Image:
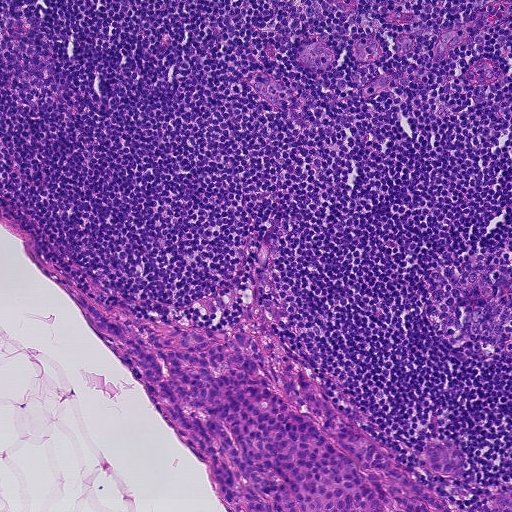
A 0.46-mm field of an H&E-stained sentinel lymph node from a breast-cancer patient (whole-slide image), shown at about 10×.
Question:
Trace the edge of each tumour region in this crop, as (x, y) pixel points.
Answer:
Tumour region outline (a closed clockwise path, crop pixels): (26, 247), (64, 285), (100, 303), (178, 324), (258, 332), (307, 368), (345, 418), (422, 482), (428, 474), (424, 454), (437, 439), (457, 444), (468, 460), (462, 479), (430, 476), (424, 484), (453, 510), (508, 487), (511, 511), (224, 511), (204, 464).
Tumour covers about 15% of the frame.